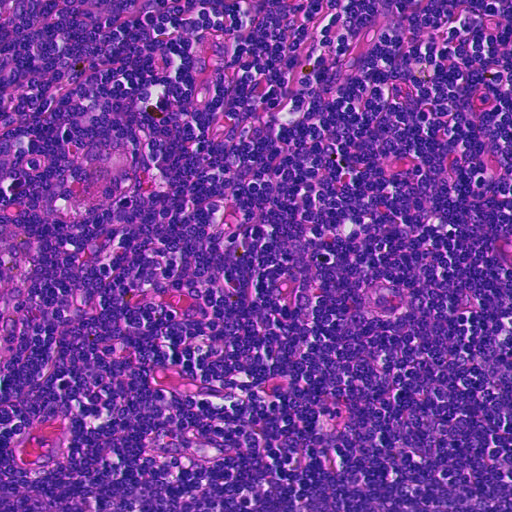
Lymph node section stained with H&E, from a whole-slide image of a breast-cancer sentinel node. Magnification about 20×, about 0.23 mm across the frame.